Image:
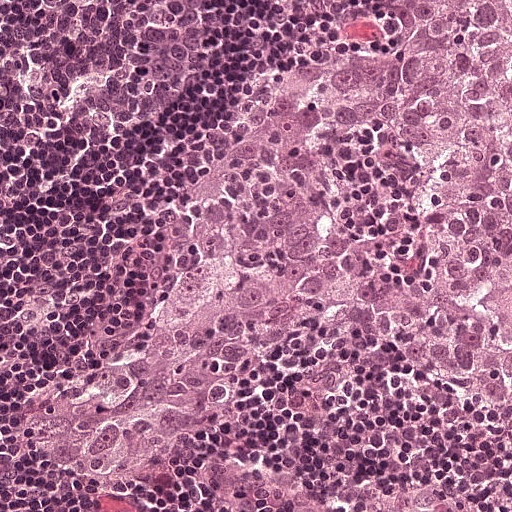
A 0.25-mm field of an H&E-stained sentinel lymph node from a breast-cancer patient (whole-slide image), shown at about 20×.
Question:
Trace the edge of each tumour region in this crop, as (x, y) pixel points.
Answer:
One metastatic tumour region; its boundary, reduced to 18 corners and listed clockwise: (511, 0), (511, 395), (452, 398), (330, 308), (286, 337), (192, 458), (140, 488), (97, 484), (28, 445), (20, 414), (31, 399), (143, 322), (197, 248), (202, 199), (254, 106), (314, 64), (400, 46), (390, 2).
The annotated tumour makes up about 45% of the crop.